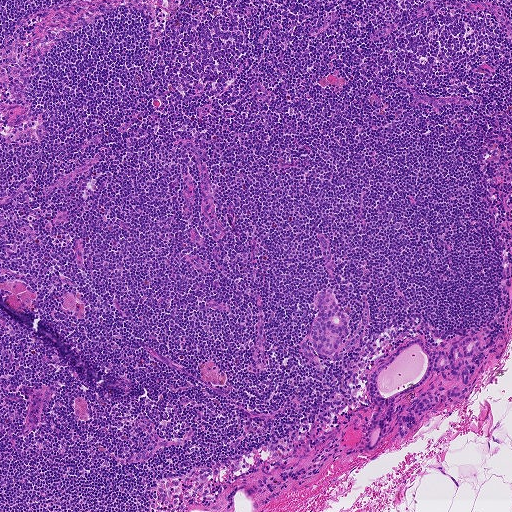
This is a crop of a whole-slide image: an H&E-stained breast-cancer sentinel lymph node section at roughly 5× magnification (the crop spans about 0.93 mm).
Question: Does this lymph node field contain metastatic tumour?
Answer: Yes.
Boundaries of four metastatic tumour regions, simplified and listed clockwise, largest first: region 1: (479, 336), (478, 349), (464, 358), (472, 365), (470, 382), (458, 383), (450, 370), (432, 373), (422, 385), (394, 401), (393, 413), (384, 422), (381, 439), (372, 450), (366, 442), (376, 406), (369, 397), (370, 375), (397, 347), (414, 338), (423, 338), (431, 352), (448, 353), (462, 339); region 2: (321, 292), (334, 295), (338, 308), (348, 316), (344, 347), (334, 355), (321, 355), (315, 350), (311, 342), (311, 325), (319, 310), (313, 301), (314, 296); region 3: (428, 391), (438, 398), (437, 407), (422, 416), (414, 415), (416, 423), (414, 427), (410, 429), (406, 436), (402, 437), (396, 427), (394, 426), (395, 419), (407, 414), (406, 410), (410, 403), (424, 392); region 4: (467, 387), (467, 389), (467, 392), (456, 398), (447, 397), (446, 391), (447, 389), (450, 390), (452, 392), (456, 393).
Tumour covers about 5% of the frame.

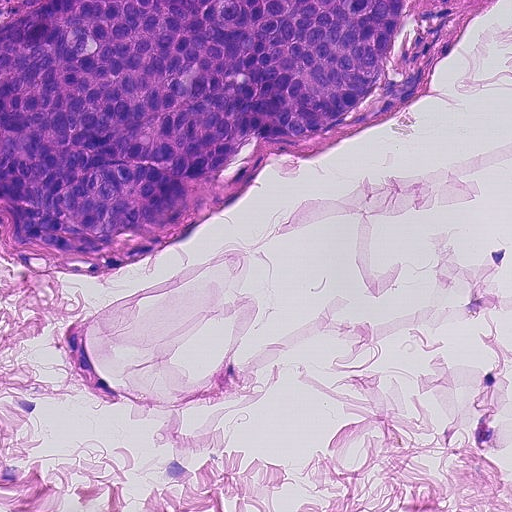
A 0.23-mm field of an H&E-stained sentinel lymph node from a breast-cancer patient (whole-slide image), shown at about 20×.
Question: Does this lymph node field contain metastatic tumour?
Answer: Yes.
The outlined metastatic tumour's edge, as a closed clockwise path of 11 points: (0, 0), (413, 0), (383, 92), (318, 140), (258, 145), (256, 186), (187, 230), (115, 267), (75, 270), (38, 257), (9, 230).
About 30% of this field is tumour.

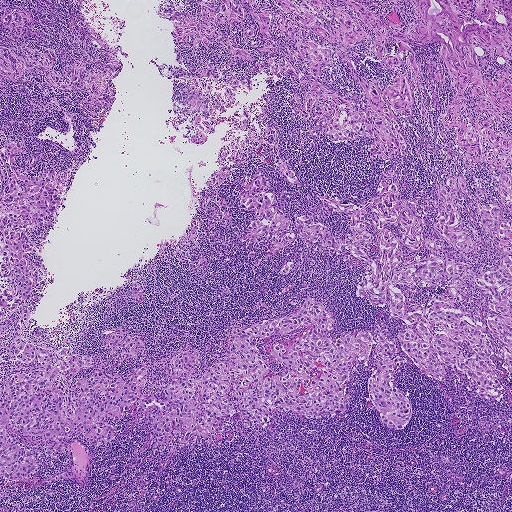
H&E-stained section of a sentinel lymph node (breast cancer), from a whole-slide image, viewed at about 2.5×: the field is about 1.9 mm across.
Question: Does this lymph node field contain metastatic tumour?
Answer: Yes.
Seven metastatic tumour regions, each outlined as a closed clockwise path in crop pixels (x, y), largest first: region 1: (484, 0), (506, 23), (511, 0), (511, 213), (492, 164), (468, 163), (442, 124), (448, 78), (432, 109), (427, 58), (449, 76), (440, 46), (414, 44), (424, 118), (406, 55), (414, 112), (395, 117), (407, 146), (391, 160), (366, 156), (375, 138), (315, 140), (288, 75), (263, 71), (235, 92), (222, 78), (199, 78), (211, 103), (229, 87), (235, 100), (211, 113), (204, 143), (183, 139), (191, 115), (171, 126), (166, 78), (227, 52), (175, 50), (178, 22), (159, 15); region 2: (390, 167), (425, 236), (480, 273), (496, 260), (493, 240), (468, 199), (457, 210), (474, 250), (437, 232), (437, 189), (463, 175), (507, 217), (511, 380), (491, 354), (505, 392), (490, 402), (458, 370), (439, 381), (416, 366), (388, 290), (381, 307), (356, 296), (364, 266), (349, 252), (300, 234), (253, 265), (276, 235), (243, 242), (256, 212), (238, 195), (260, 174), (294, 222), (308, 214), (331, 235), (352, 234), (349, 216), (314, 193), (367, 200); region 3: (0, 0), (8, 9), (27, 8), (43, 26), (33, 27), (23, 44), (54, 51), (57, 61), (50, 67), (57, 73), (79, 55), (80, 34), (86, 34), (90, 53), (86, 68), (98, 71), (101, 66), (98, 50), (77, 20), (114, 46), (123, 64), (112, 82), (116, 92), (111, 108), (93, 110), (97, 119), (79, 108), (80, 97), (89, 94), (56, 89), (46, 83), (45, 72), (23, 77), (38, 80), (51, 97), (77, 113), (69, 123), (40, 90), (3, 78); region 4: (116, 328), (129, 337), (140, 337), (146, 345), (145, 350), (136, 355), (108, 352), (103, 344), (104, 339), (109, 336), (101, 335), (101, 332); region 5: (283, 159), (287, 168), (295, 171), (303, 185), (292, 186), (285, 182), (278, 173), (279, 161); region 6: (291, 261), (294, 263), (293, 267), (288, 274), (284, 275), (279, 274), (280, 270), (287, 262); region 7: (39, 0), (44, 0), (60, 11), (54, 9).
One more annotated tumour region covers about 15% of the frame and lies mostly in its bottom half.
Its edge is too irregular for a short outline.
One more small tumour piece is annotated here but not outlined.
The annotated tumour makes up about 45% of the crop.

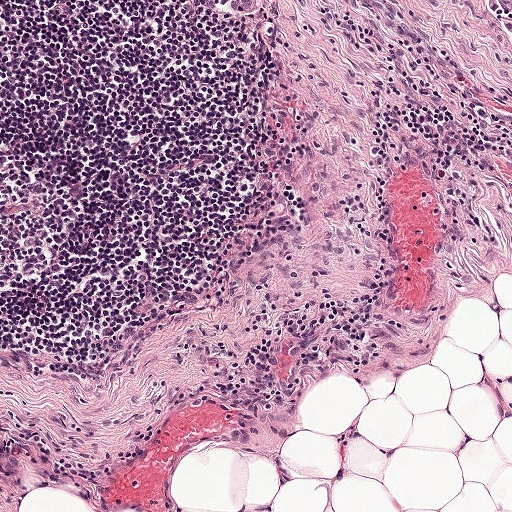
A 0.5-mm field of an H&E-stained sentinel lymph node from a breast-cancer patient (whole-slide image), shown at about 10×.
Question: Does this lymph node field contain metastatic tumour?
Answer: No. No metastatic tumour is outlined in this field.